This is a crop of a whole-slide image: an H&E-stained breast-cancer sentinel lymph node section at roughly 10× magnification (the crop spans about 0.46 mm).
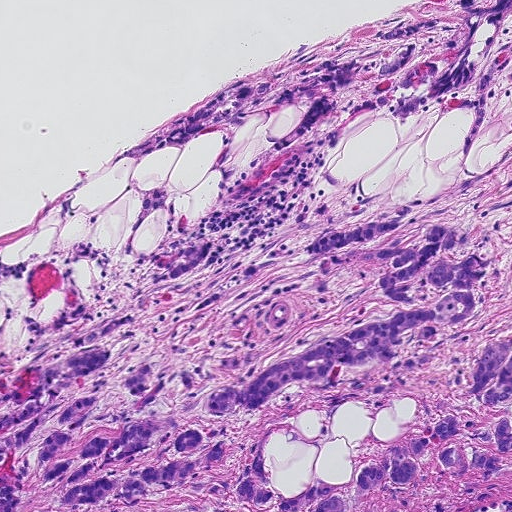
Question: Is any metastatic breast cancer visible in this crop?
Answer: Yes.
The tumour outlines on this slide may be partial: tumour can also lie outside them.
The outlined metastatic tumour's edge, as a closed clockwise path of 21 points: (423, 0), (511, 0), (511, 499), (0, 511), (0, 374), (136, 274), (164, 231), (165, 214), (149, 217), (121, 263), (145, 183), (170, 184), (181, 216), (198, 217), (218, 190), (220, 174), (204, 172), (217, 134), (135, 160), (112, 155), (276, 56).
The annotated tumour makes up about 75% of the crop.